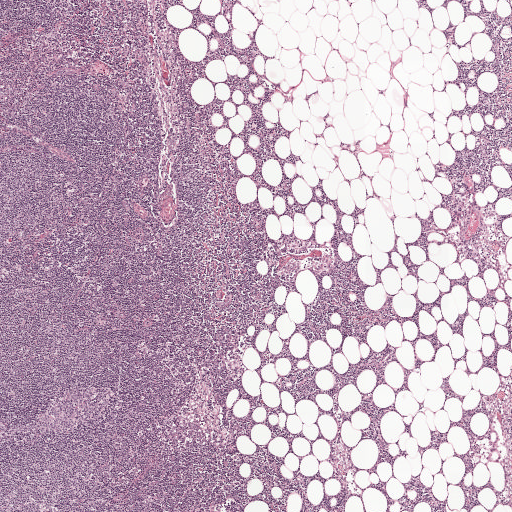
This is a crop of a whole-slide image: an H&E-stained breast-cancer sentinel lymph node section at roughly 2.5× magnification (the crop spans about 2.0 mm).